A 2.0-mm field of an H&E-stained sentinel lymph node from a breast-cancer patient (whole-slide image), shown at about 2.5×.
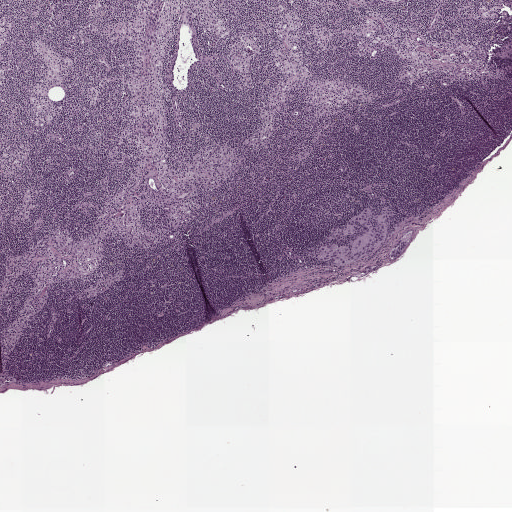
Two metastatic tumour regions, each outlined as a closed clockwise path in crop pixels (x, y), largest first: region 1: (383, 196), (387, 200), (388, 207), (395, 214), (386, 238), (370, 256), (339, 267), (335, 266), (331, 261), (320, 262), (307, 253), (307, 250), (310, 248), (339, 240), (323, 241), (321, 238), (332, 226), (340, 227), (366, 206), (371, 206), (377, 212), (382, 207), (380, 197); region 2: (400, 239), (408, 240), (408, 243), (400, 256), (397, 259), (392, 260), (389, 255), (392, 248).
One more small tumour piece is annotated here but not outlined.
Tumour covers under 5% of the frame.